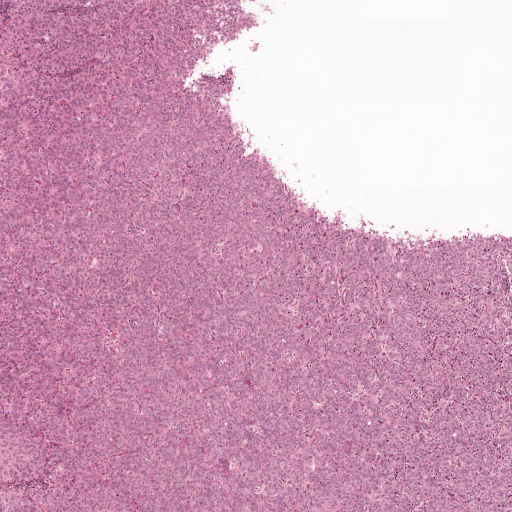
Lymph node section stained with H&E, from a whole-slide image of a breast-cancer sentinel node. Magnification about 2.5×, about 2.0 mm across the frame.
Question: Outline the metastatic carcinoma in this image, as closed paths of (x, y) pixel coordinates.
Answer: Tumour region outline (a closed clockwise path, crop pixels): (0, 0), (244, 0), (258, 28), (210, 53), (197, 80), (236, 70), (229, 95), (289, 181), (398, 231), (510, 232), (511, 511), (0, 511).
About 80% of this field is tumour.